Image:
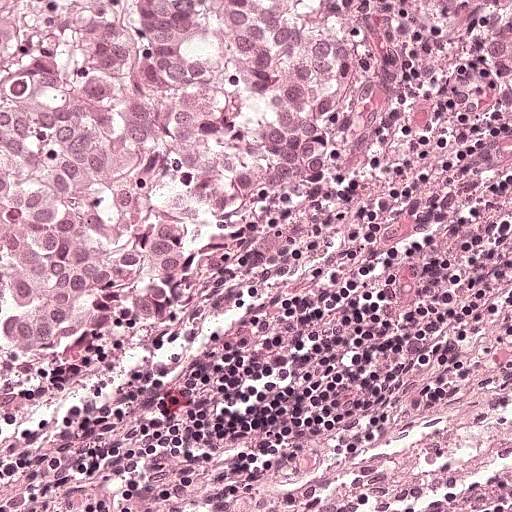
Lymph node section stained with H&E, from a whole-slide image of a breast-cancer sentinel node. Magnification about 20×, about 0.25 mm across the frame.
Question:
Trace the edge of each tumour region in this crop, as (x, y) pixel points.
Answer:
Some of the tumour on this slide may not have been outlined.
Metastatic tumour outline, simplified to 11 points and listed clockwise in crop pixels (x, y): (0, 0), (335, 0), (358, 40), (358, 122), (344, 172), (184, 226), (175, 272), (150, 299), (92, 296), (52, 346), (4, 353).
About 35% of the image area is annotated as tumour.